This is a crop of a whole-slide image: an H&E-stained breast-cancer sentinel lymph node section at roughly 20× magnification (the crop spans about 0.25 mm).
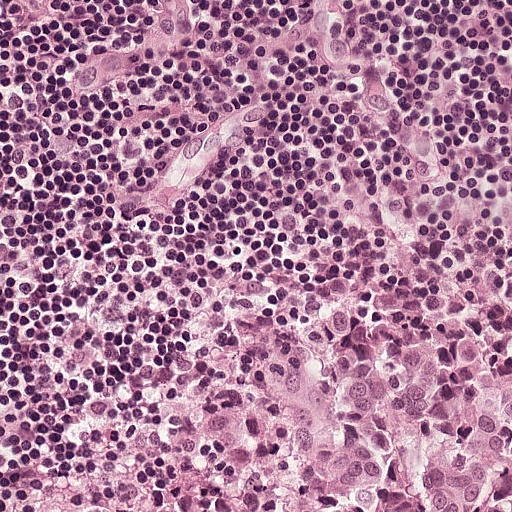
This field holds annotated metastatic tumour.
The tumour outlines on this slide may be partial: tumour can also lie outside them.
The outlined metastatic tumour's edge, as a closed clockwise path of 9 points: (360, 324), (511, 354), (511, 511), (71, 511), (152, 454), (174, 422), (229, 397), (272, 350), (313, 329).
The annotated tumour makes up about 20% of the crop.